Image:
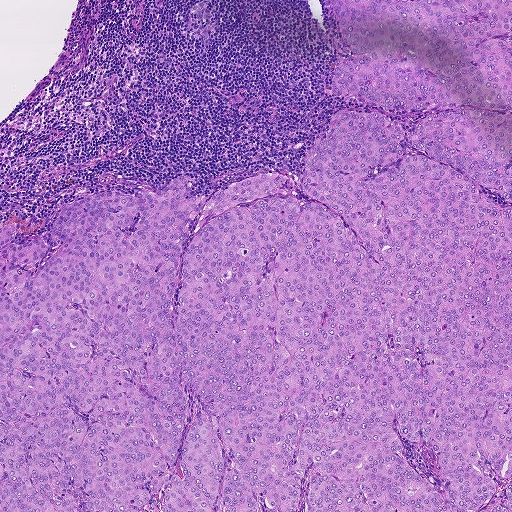
This is a crop of a whole-slide image: an H&E-stained breast-cancer sentinel lymph node section at roughly 5× magnification (the crop spans about 0.93 mm).
Question:
Which parts of this field are metastatic tumour?
Answer:
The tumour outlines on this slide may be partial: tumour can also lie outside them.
Metastatic tumour outline, simplified to 23 points and listed clockwise in crop pixels (x, y): (331, 0), (511, 0), (511, 511), (0, 511), (0, 228), (21, 244), (99, 192), (161, 190), (187, 174), (187, 196), (213, 189), (210, 197), (267, 174), (297, 185), (340, 110), (392, 116), (407, 140), (441, 110), (388, 111), (332, 93), (332, 72), (358, 54), (341, 49).
The annotated tumour makes up about 75% of the crop.